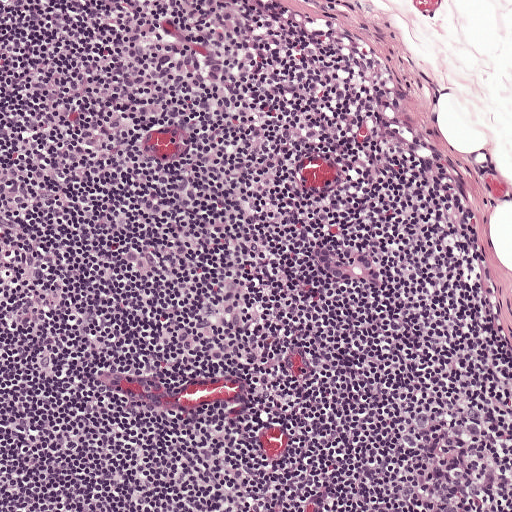
A 0.5-mm field of an H&E-stained sentinel lymph node from a breast-cancer patient (whole-slide image), shown at about 10×.
Metastatic tumour outline, simplified to 13 points and listed clockwise in crop pixels (x, y): (318, 244), (344, 244), (364, 250), (384, 263), (388, 271), (388, 281), (385, 291), (376, 293), (357, 287), (348, 287), (339, 282), (311, 258), (310, 248).
Under 5% of this field is tumour.